Question: 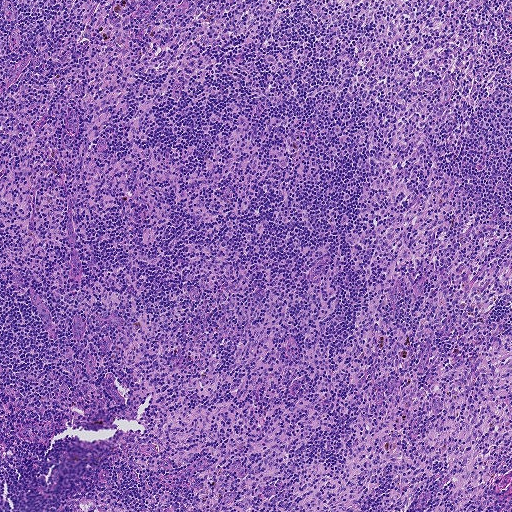
Which magnification is this H&E lymph node field most likely shown at?

Choices:
 (A) about 40×
 (B) about 20×
 (C) about 10×
 (D) about 5×
 (E) about 2.5×

Answer: (D) about 5×
Lymph node section stained with H&E, from a whole-slide image of a breast-cancer sentinel node. Magnification about 5×, about 0.93 mm across the frame.